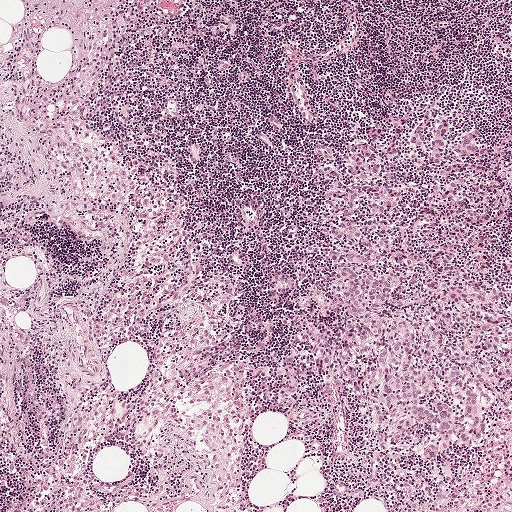
This is a crop of a whole-slide image: an H&E-stained breast-cancer sentinel lymph node section at roughly 5× magnification (the crop spans about 1 mm).
Question: Where is the metastatic tumour in this field? Give each region's outline as (x, y) pixel points.
Answer: Tumour region outline (a closed clockwise path, crop pixels): (422, 116), (455, 122), (455, 152), (462, 133), (482, 128), (478, 142), (506, 148), (511, 211), (489, 268), (508, 296), (511, 378), (498, 380), (482, 440), (468, 444), (461, 431), (438, 461), (388, 448), (314, 348), (343, 326), (318, 168), (352, 183), (355, 143), (410, 140).
The annotated tumour makes up about 20% of the crop.